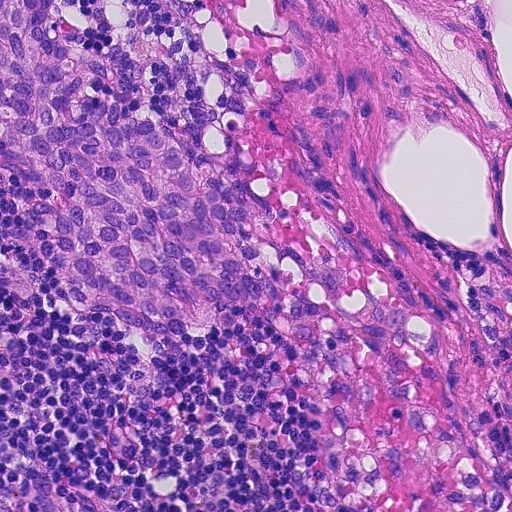
A 0.23-mm field of an H&E-stained sentinel lymph node from a breast-cancer patient (whole-slide image), shown at about 20×.
Question: Trace the edge of each tumour region in this crop, as (x, y) pixel points.
Answer: The outlined metastatic tumour's edge, as a closed clockwise path of 21 points: (0, 0), (60, 0), (54, 16), (67, 40), (134, 51), (145, 76), (130, 100), (134, 113), (148, 114), (193, 168), (242, 193), (260, 247), (240, 264), (258, 302), (218, 317), (197, 341), (132, 334), (74, 306), (56, 264), (49, 191), (0, 166).
About 20% of this field is tumour.